This is a crop of a whole-slide image: an H&E-stained breast-cancer sentinel lymph node section at roughly 2.5× magnification (the crop spans about 2.0 mm).
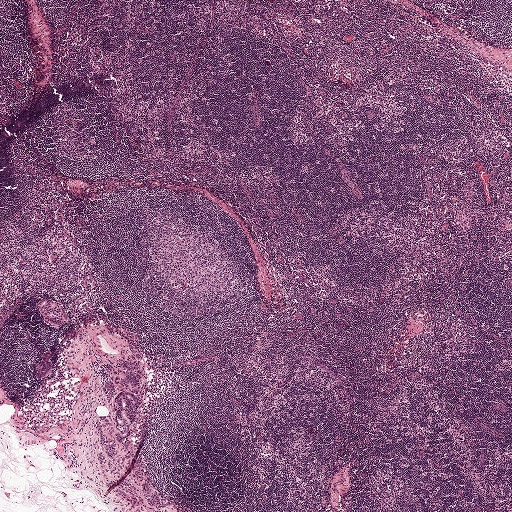
Question: Does this lymph node field contain metastatic tumour?
Answer: Yes.
Boundaries of three metastatic tumour regions, simplified and listed clockwise, largest first: region 1: (136, 357), (146, 358), (145, 390), (131, 431), (130, 447), (161, 498), (157, 508), (143, 501), (141, 508), (136, 508), (97, 478), (99, 466), (110, 466), (115, 461), (114, 461), (107, 465), (95, 460), (100, 444), (94, 426), (106, 414), (114, 413), (112, 402), (99, 392), (100, 383); region 2: (43, 297), (62, 306), (67, 313), (66, 322), (59, 326), (44, 323), (36, 307), (36, 302); region 3: (48, 350), (50, 350), (53, 364), (53, 372), (50, 378), (45, 379), (41, 379), (38, 374), (34, 372), (36, 361).
About 5% of this field is tumour.